H&E-stained section of a sentinel lymph node (breast cancer), from a whole-slide image, viewed at about 2.5×: the field is about 1.9 mm across.
Question: 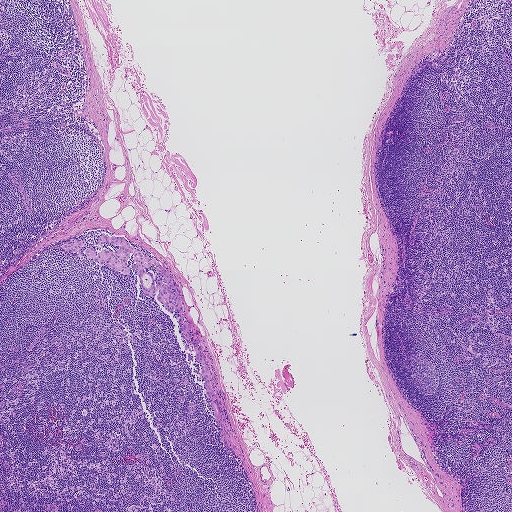
About how much of this crop is taken up by metastatic carcinoma?

Choices:
 (A) about 50% or more
 (B) none: no tumour is outlined
 (C) about 25% to 45%
 (D) about 10% to 20%
 (E) about 5% or less

Answer: (E) about 5% or less
Under 5% of the field is tumour.
Tumour region outline (a closed clockwise path, crop pixels): (103, 232), (123, 237), (134, 250), (138, 247), (145, 257), (154, 257), (176, 282), (184, 322), (190, 322), (194, 338), (201, 339), (198, 350), (206, 360), (235, 454), (220, 438), (193, 339), (189, 345), (182, 339), (175, 318), (178, 312), (166, 310), (157, 291), (151, 297), (144, 294), (130, 268), (136, 262), (134, 253), (126, 260), (126, 274), (91, 260), (85, 248), (80, 249), (83, 255), (60, 246), (72, 239), (96, 248), (97, 256), (100, 250), (119, 247), (98, 244).